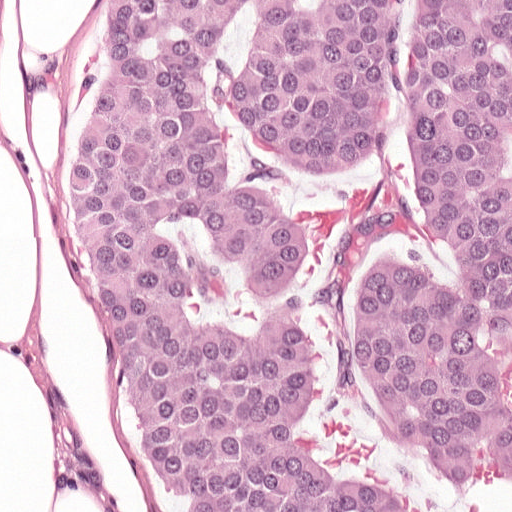
Lymph node section stained with H&E, from a whole-slide image of a breast-cancer sentinel node. Magnification about 20×, about 0.25 mm across the frame.
Metastatic tumour outline, simplified to 7 points and listed clockwise in crop pixels (x, y): (92, 0), (511, 0), (511, 511), (172, 511), (133, 439), (75, 256), (64, 191).
Tumour covers about 80% of the frame.